Image:
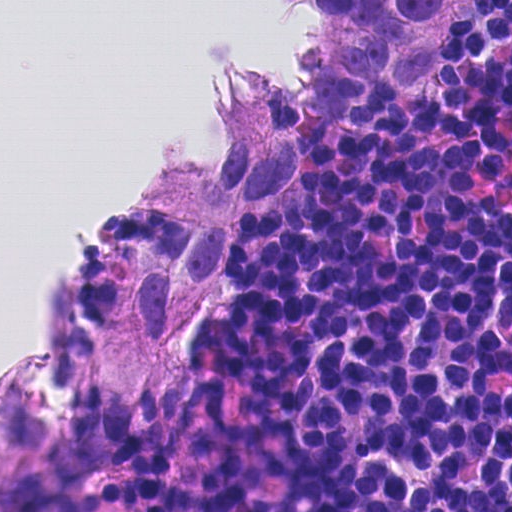
A 0.12-mm field of an H&E-stained sentinel lymph node from a breast-cancer patient (whole-slide image), shown at about 40×.
Question:
Where is the metastatic tumour in this field? Give each region's outline as (x, y) pixel points.
Answer:
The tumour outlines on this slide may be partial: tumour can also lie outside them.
Metastatic tumour outline, simplified to 24 points and listed clockwise in crop pixels (x, y): (309, 0), (484, 0), (453, 61), (404, 95), (345, 108), (305, 153), (302, 176), (251, 208), (226, 288), (194, 339), (188, 397), (136, 415), (88, 393), (107, 332), (140, 278), (187, 239), (92, 226), (150, 170), (210, 159), (225, 130), (207, 96), (260, 68), (295, 87), (311, 39).
About 20% of the image area is annotated as tumour.